A 0.25-mm field of an H&E-stained sentinel lymph node from a breast-cancer patient (whole-slide image), shown at about 20×.
Image:
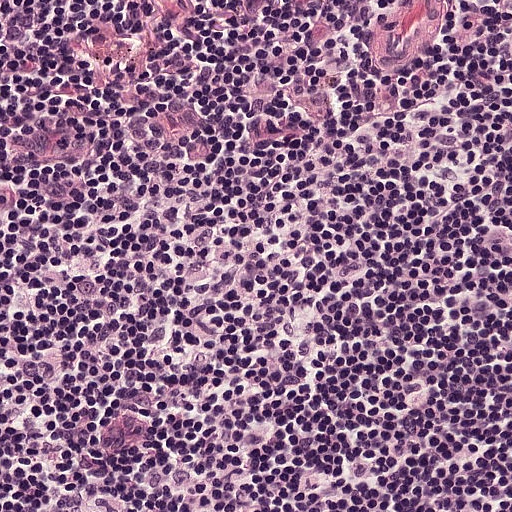
Question:
Does this lymph node field contain metastatic tumour?
Answer:
No. No metastatic tumour is outlined in this field.